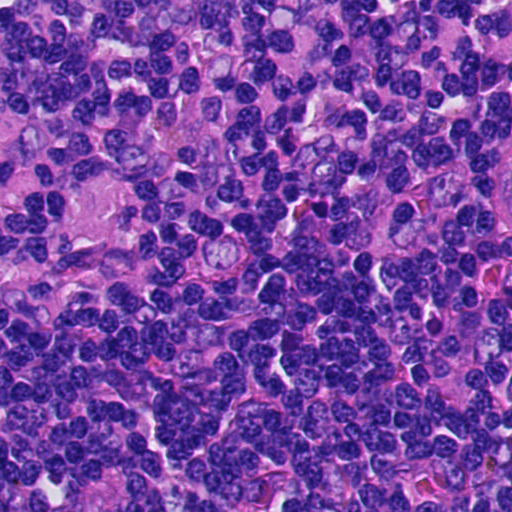
This is a crop of a whole-slide image: an H&E-stained breast-cancer sentinel lymph node section at roughly 40× magnification (the crop spans about 0.12 mm).
One metastatic tumour region; its boundary, reduced to 10 corners and listed clockwise: (511, 136), (511, 235), (479, 196), (442, 219), (422, 245), (390, 255), (368, 215), (398, 190), (436, 172), (474, 166).
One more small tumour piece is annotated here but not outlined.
The annotated tumour makes up about 5% of the crop.